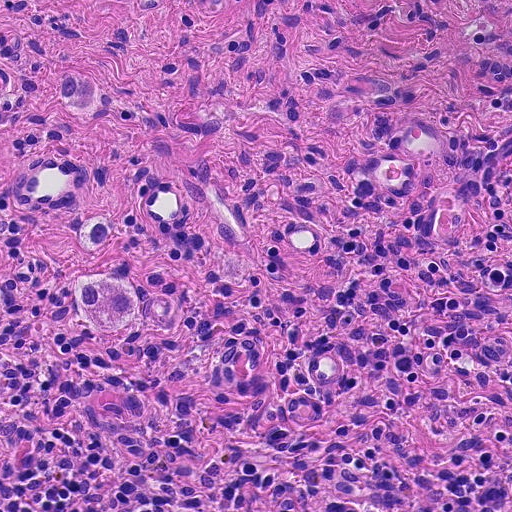
Lymph node section stained with H&E, from a whole-slide image of a breast-cancer sentinel node. Magnification about 20×, about 0.23 mm across the frame.
One metastatic tumour region; its boundary, reduced to 9 corners and listed clockwise: (110, 275), (133, 288), (137, 313), (122, 338), (97, 333), (78, 315), (66, 288), (71, 282), (85, 276).
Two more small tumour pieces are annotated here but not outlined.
Under 5% of the image area is annotated as tumour.